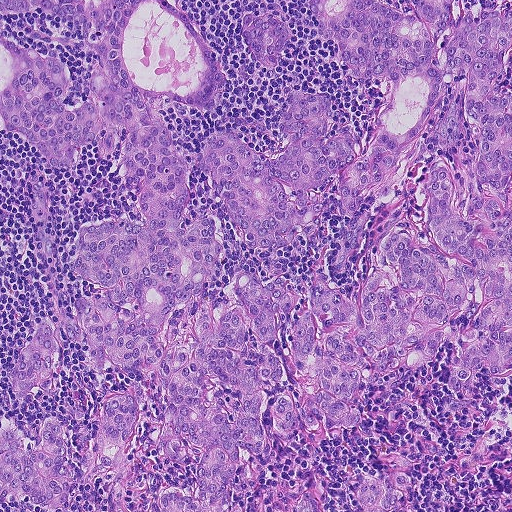
Lymph node section stained with H&E, from a whole-slide image of a breast-cancer sentinel node. Magnification about 10×, about 0.46 mm across the frame.
Five metastatic tumour regions, each outlined as a closed clockwise path in crop pixels (x, y), largest first: region 1: (48, 416), (58, 419), (72, 462), (69, 506), (64, 511), (52, 511), (31, 505), (0, 502), (0, 423), (7, 420), (17, 426), (38, 446), (41, 424); region 2: (127, 392), (134, 400), (136, 411), (124, 441), (126, 452), (131, 461), (131, 472), (125, 482), (115, 484), (101, 468), (95, 447), (96, 436), (104, 415), (102, 410), (106, 400), (116, 394); region 3: (396, 467), (406, 472), (412, 482), (405, 490), (403, 501), (396, 511), (361, 511), (351, 493), (350, 482), (357, 474), (378, 478), (386, 470); region 4: (270, 14), (288, 26), (288, 38), (276, 69), (265, 70), (246, 43), (239, 24), (248, 17); region 5: (310, 491), (316, 501), (319, 511), (295, 511), (298, 507), (303, 496).
One more annotated tumour region covers about 55% of the frame and lies across most of its width and height.
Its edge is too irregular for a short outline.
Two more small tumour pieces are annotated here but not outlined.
About 60% of this field is tumour.